This is a crop of a whole-slide image: an H&E-stained breast-cancer sentinel lymph node section at roughly 2.5× magnification (the crop spans about 2.0 mm).
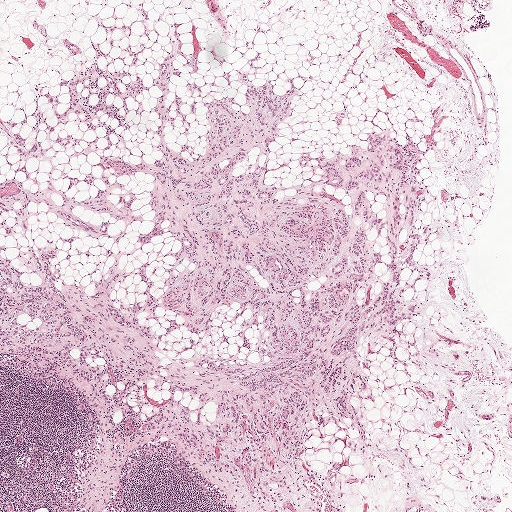
Boundaries of seven metastatic tumour regions, simplified and listed clockwise, largest first: region 1: (172, 38), (172, 149), (248, 113), (257, 51), (296, 82), (273, 200), (371, 131), (429, 187), (416, 314), (358, 348), (378, 406), (258, 468), (120, 462), (65, 368), (0, 355), (0, 182), (80, 200), (160, 160); region 2: (90, 41), (99, 44), (102, 72), (128, 70), (121, 83), (142, 76), (149, 89), (138, 96), (144, 106), (138, 116), (133, 97), (127, 98), (126, 113), (113, 94), (106, 96), (130, 124), (118, 149), (110, 134), (107, 151), (108, 140), (101, 137), (96, 154), (84, 157), (79, 153), (96, 138), (94, 131), (77, 123), (76, 112), (58, 124), (43, 96), (46, 92), (59, 95), (56, 112), (66, 112), (71, 99), (58, 82), (92, 64); region 3: (37, 105), (39, 113), (44, 118), (47, 123), (53, 127), (61, 136), (65, 137), (68, 133), (69, 133), (78, 137), (79, 140), (79, 142), (76, 145), (68, 144), (63, 146), (56, 145), (54, 144), (53, 141), (56, 136), (56, 133), (56, 132), (48, 132), (45, 125), (44, 124), (40, 125), (38, 131), (35, 134), (34, 131), (31, 129), (33, 122), (33, 118), (30, 116), (36, 109); region 4: (9, 121), (16, 124), (12, 130), (15, 133), (21, 134), (24, 139), (24, 148), (27, 148), (30, 146), (35, 135), (38, 139), (42, 141), (42, 146), (34, 150), (30, 155), (23, 155), (19, 154), (17, 151), (13, 139), (6, 127), (7, 122); region 5: (338, 112), (344, 113), (344, 118), (341, 121), (343, 124), (338, 127), (336, 127), (335, 122), (332, 120); region 6: (193, 81), (196, 84), (201, 87), (202, 92), (200, 92), (186, 89), (186, 85), (189, 83), (193, 82); region 7: (194, 101), (196, 101), (197, 102), (197, 103), (195, 106), (196, 114), (192, 116), (190, 116), (190, 110), (189, 104).
The annotated tumour makes up about 45% of the crop.